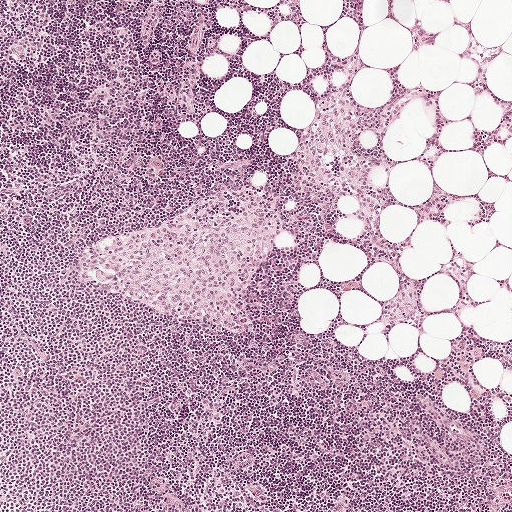
This is a crop of a whole-slide image: an H&E-stained breast-cancer sentinel lymph node section at roughly 5× magnification (the crop spans about 1 mm).
Question: Is there metastatic carcinoma in this field?
Answer: No: no metastatic tumour is outlined anywhere in this field.